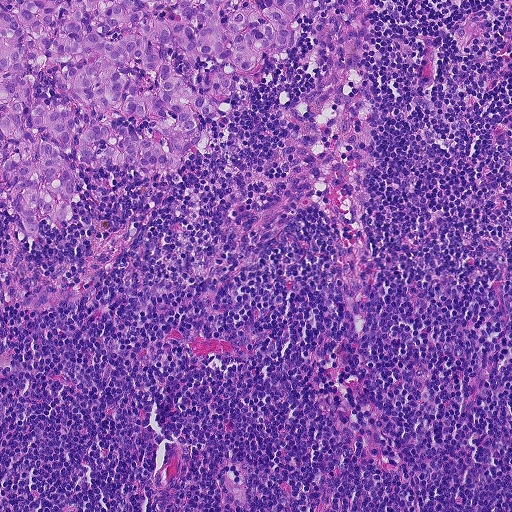
This is a crop of a whole-slide image: an H&E-stained breast-cancer sentinel lymph node section at roughly 10× magnification (the crop spans about 0.46 mm).
One metastatic tumour region; its boundary, reduced to 19 corners and listed clockwise: (0, 0), (326, 0), (283, 60), (262, 62), (233, 116), (206, 126), (208, 146), (182, 175), (142, 180), (128, 166), (80, 169), (86, 188), (72, 203), (73, 222), (55, 232), (43, 221), (36, 240), (27, 240), (0, 193).
The annotated tumour makes up about 20% of the crop.